Question: 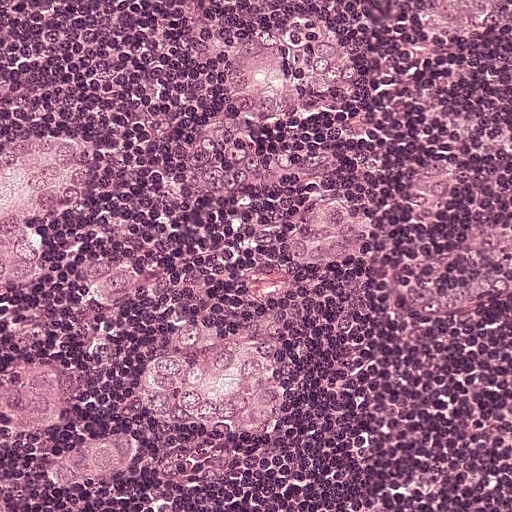
A 0.25-mm field of an H&E-stained sentinel lymph node from a breast-cancer patient (whole-slide image), shown at about 20×.
What fraction of the image area is metastatic tumour?

Choices:
 (A) about 5% or less
 (B) about 50% or more
 (C) about 10% to 20%
 (D) none: no tumour is outlined
 (E) about 25% to 45%

Answer: (C) about 10% to 20%
About 20% of the field is tumour.
Outlines of eight tumour regions, largest first (closed clockwise paths, crop pixels): region 1: (176, 319), (207, 333), (235, 333), (273, 342), (292, 380), (278, 440), (226, 440), (154, 427), (137, 405), (137, 390), (150, 347), (165, 340), (164, 324); region 2: (302, 32), (330, 32), (340, 47), (365, 64), (364, 91), (360, 91), (358, 100), (340, 112), (293, 125), (243, 122), (224, 88), (234, 42), (246, 36), (290, 38); region 3: (34, 128), (54, 128), (84, 138), (97, 160), (92, 185), (73, 202), (26, 219), (30, 236), (43, 242), (42, 263), (37, 274), (1, 288), (0, 159), (21, 135); region 4: (298, 199), (321, 199), (373, 208), (380, 222), (374, 255), (343, 268), (302, 268), (276, 238), (278, 222), (285, 216), (292, 202); region 5: (16, 354), (42, 354), (60, 356), (66, 368), (74, 369), (78, 392), (78, 402), (68, 413), (48, 419), (34, 428), (20, 428), (1, 420), (0, 366), (12, 356); region 6: (112, 426), (134, 427), (135, 440), (137, 440), (138, 474), (106, 478), (94, 487), (62, 487), (56, 482), (56, 477), (51, 476), (50, 466), (54, 462), (76, 452), (76, 449), (100, 436); region 7: (432, 0), (511, 0), (511, 4), (493, 27), (485, 30), (473, 40), (464, 41), (460, 43), (450, 43), (430, 38), (430, 35), (423, 28), (416, 27), (416, 16); region 8: (0, 500), (1, 500), (1, 502), (2, 502), (4, 504), (7, 504), (8, 506), (14, 508), (16, 511), (0, 511).
Question: 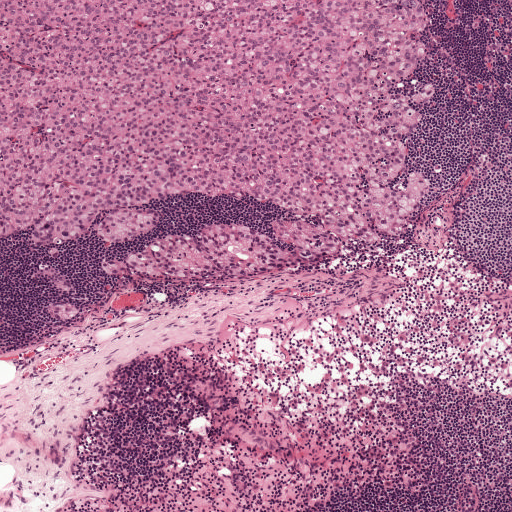
Lymph node section stained with H&E, from a whole-slide image of a breast-cancer sentinel node. Magnification about 5×, about 1 mm across the frame.
What fraction of the image area is metastatic tumour?

Choices:
 (A) about 50% or more
 (B) about 10% to 20%
 (C) about 25% to 45%
 (D) about 5% or less
 (E) none: no tumour is outlined

Answer: (C) about 25% to 45%
About 40% of the field is tumour.
Three metastatic tumour regions, each outlined as a closed clockwise path in crop pixels (x, y), largest first: region 1: (0, 0), (431, 0), (440, 88), (414, 157), (432, 196), (407, 238), (319, 266), (173, 285), (93, 265), (191, 227), (267, 225), (268, 208), (152, 204), (163, 220), (129, 245), (94, 239), (69, 252), (22, 236), (0, 247); region 2: (49, 265), (59, 269), (73, 278), (76, 288), (67, 291), (52, 286), (34, 271); region 3: (54, 301), (66, 301), (79, 304), (80, 315), (68, 320), (54, 319), (46, 310).
Question: 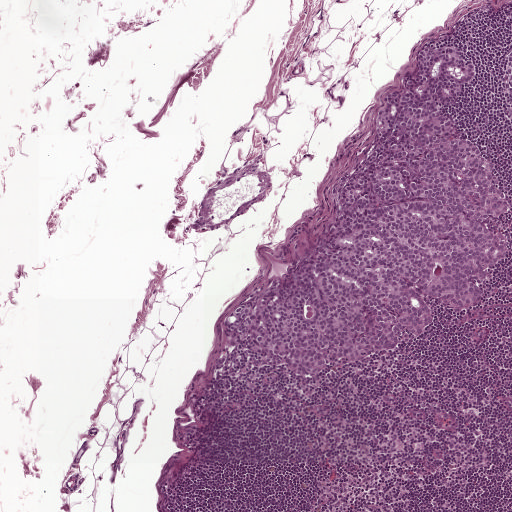
A 1-mm field of an H&E-stained sentinel lymph node from a breast-cancer patient (whole-slide image), shown at about 5×.
What fraction of the image area is metastatic tumour?

Choices:
 (A) about 10% to 20%
 (B) about 50% or more
 (C) about 5% or less
 (D) about 25% to 45%
 (E) none: no tumour is outlined

Answer: (A) about 10% to 20%
About 20% of the field is tumour.
Metastatic tumour outline, simplified to 24 points and listed clockwise in crop pixels (x, y): (449, 45), (476, 65), (458, 103), (444, 107), (492, 152), (510, 199), (508, 253), (489, 297), (463, 312), (424, 296), (436, 320), (422, 337), (327, 376), (308, 381), (251, 368), (225, 379), (214, 362), (226, 315), (294, 278), (334, 218), (335, 181), (359, 165), (383, 99), (426, 47).
Question: 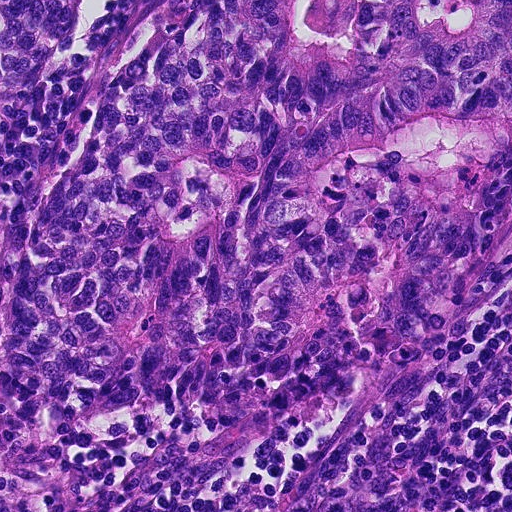
H&E-stained section of a sentinel lymph node (breast cancer), from a whole-slide image, viewed at about 20×: the field is about 0.23 mm across.
What fraction of the image area is metastatic tumour?

Choices:
 (A) about 10% to 20%
 (B) about 25% to 45%
 (C) none: no tumour is outlined
 (D) about 5% or less
 (E) about 50% or more

Answer: (E) about 50% or more
About 80% of the field is tumour.
Metastatic tumour outline, simplified to 10 points and listed clockwise in crop pixels (x, y): (0, 0), (511, 0), (511, 254), (446, 344), (381, 382), (310, 402), (156, 418), (85, 448), (9, 458), (0, 511).